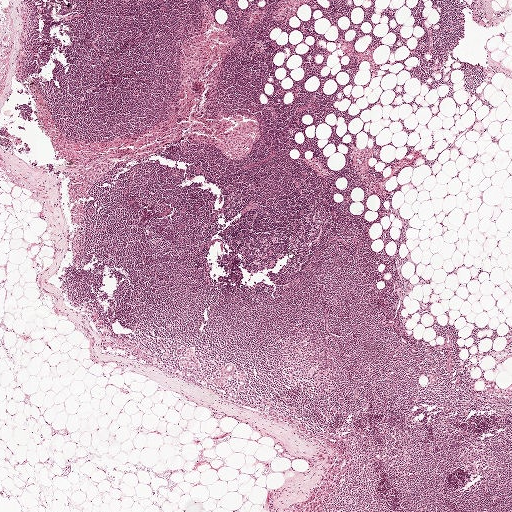
This is a crop of a whole-slide image: an H&E-stained breast-cancer sentinel lymph node section at roughly 2.5× magnification (the crop spans about 2.0 mm).
Boundaries of two metastatic tumour regions, simplified and listed clockwise, largest first: region 1: (233, 364), (235, 367), (234, 373), (236, 374), (244, 371), (246, 374), (246, 380), (242, 382), (229, 379), (227, 380), (228, 384), (218, 387), (206, 383), (207, 377), (218, 374), (219, 366); region 2: (191, 348), (194, 352), (198, 363), (196, 368), (182, 368), (177, 363), (178, 357), (183, 355), (183, 349).
Tumour covers under 5% of the frame.